A 0.23-mm field of an H&E-stained sentinel lymph node from a breast-cancer patient (whole-slide image), shown at about 20×.
Question: 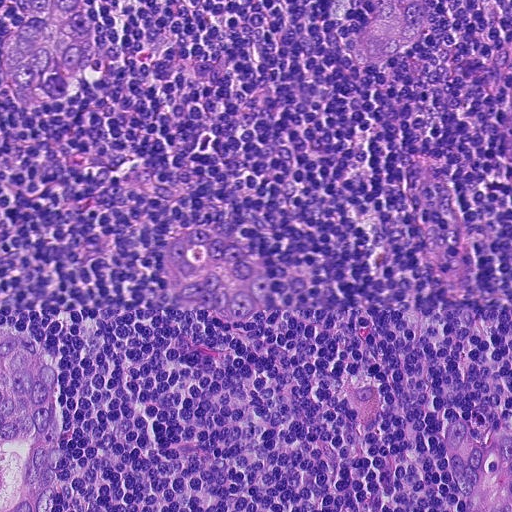
Estimate the proportion of this field that is metastatic tumour.

Choices:
 (A) about 50% or more
 (B) about 10% to 20%
 (C) about 25% to 45%
 (D) about 5% or less
 (E) none: no tumour is outlined

Answer: (B) about 10% to 20%
About 15% of the field is tumour.
Six metastatic tumour regions, each outlined as a closed clockwise path in crop pixels (x, y), largest first: region 1: (0, 326), (31, 334), (46, 350), (60, 393), (60, 462), (53, 511), (0, 511); region 2: (16, 0), (86, 0), (99, 55), (96, 76), (69, 107), (48, 111), (26, 109), (10, 97), (0, 78), (0, 44), (3, 37), (20, 24), (16, 16); region 3: (196, 229), (240, 245), (256, 258), (268, 278), (269, 298), (263, 318), (243, 323), (222, 322), (182, 308), (166, 293), (162, 272), (164, 251), (176, 234); region 4: (480, 406), (511, 436), (511, 511), (462, 511), (464, 500), (452, 480), (446, 459), (447, 419), (464, 424); region 5: (362, 0), (436, 0), (436, 11), (410, 44), (392, 55), (372, 62), (350, 62), (340, 42), (353, 40), (366, 22); region 6: (511, 78), (511, 159), (502, 148), (501, 127), (506, 108), (508, 86).